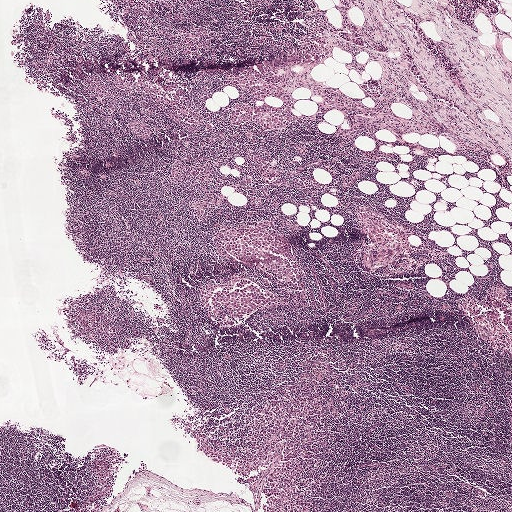
Lymph node section stained with H&E, from a whole-slide image of a breast-cancer sentinel node. Magnification about 2.5×, about 2.0 mm across the frame.
This field holds annotated metastatic tumour.
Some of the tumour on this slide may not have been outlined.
Outlines of two tumour regions, largest first (closed clockwise paths, crop pixels): region 1: (265, 221), (270, 222), (274, 226), (269, 245), (240, 257), (227, 257), (212, 244), (212, 240), (219, 234); region 2: (258, 285), (261, 290), (271, 293), (271, 296), (260, 308), (237, 320), (230, 317), (223, 309), (210, 305), (212, 296), (217, 291).
The annotated tumour makes up under 5% of the crop.